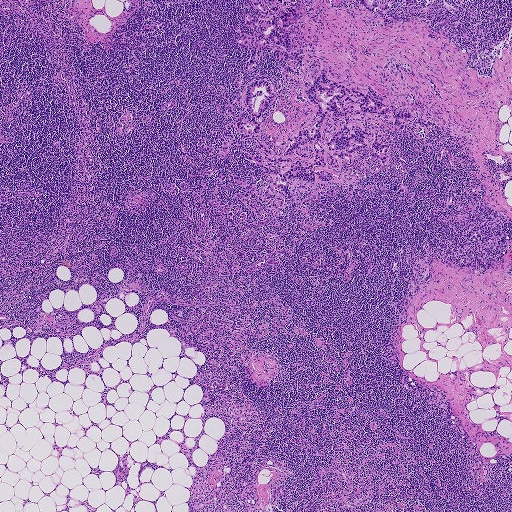
A 1.9-mm field of an H&E-stained sentinel lymph node from a breast-cancer patient (whole-slide image), shown at about 2.5×.
Three metastatic tumour regions, each outlined as a closed clockwise path in crop pixels (x, y), largest first: region 1: (358, 0), (396, 0), (389, 9), (392, 11), (402, 6), (405, 0), (420, 1), (406, 8), (396, 21), (386, 22), (378, 15), (368, 11); region 2: (394, 62), (398, 62), (406, 62), (410, 65), (411, 69), (415, 70), (423, 74), (434, 81), (437, 89), (442, 96), (442, 99), (435, 94), (432, 86), (430, 83), (420, 77), (418, 74), (414, 73), (416, 75), (413, 75), (401, 70), (403, 76), (403, 81), (402, 81), (399, 77), (398, 72), (398, 79), (394, 79), (393, 75), (395, 71); region 3: (144, 22), (146, 22), (148, 24), (151, 24), (154, 22), (160, 25), (162, 27), (160, 29), (144, 32), (141, 31), (141, 27).
One more annotated tumour region covers about 5% of the frame and lies mostly in its top right.
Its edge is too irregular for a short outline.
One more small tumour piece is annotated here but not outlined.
Tumour covers about 5% of the frame.